H&E-stained section of a sentinel lymph node (breast cancer), from a whole-slide image, viewed at about 5×: the field is about 1 mm across.
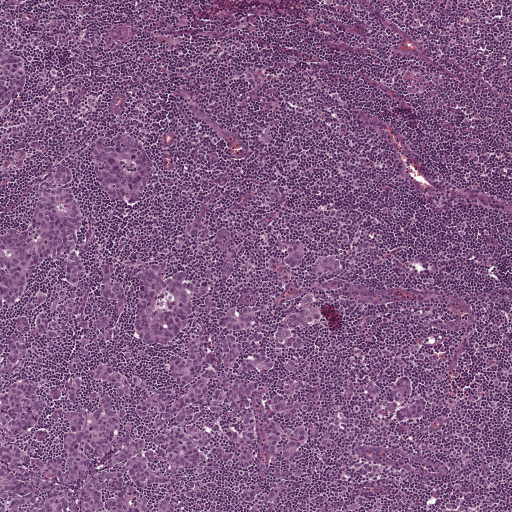
Outlines of three tumour regions, largest first (closed clockwise paths, crop pixels): region 1: (69, 166), (89, 270), (169, 259), (219, 222), (251, 252), (294, 235), (340, 256), (288, 360), (324, 390), (400, 374), (430, 410), (308, 403), (307, 423), (375, 471), (317, 467), (299, 505), (368, 507), (0, 511), (0, 211), (25, 225), (46, 170); region 2: (124, 130), (145, 146), (153, 158), (155, 170), (153, 183), (143, 201), (137, 203), (117, 202), (111, 200), (102, 190), (95, 179), (85, 149), (95, 141), (108, 140), (112, 135); region 3: (0, 42), (24, 57), (27, 82), (25, 93), (0, 123).
The annotated tumour makes up about 40% of the crop.